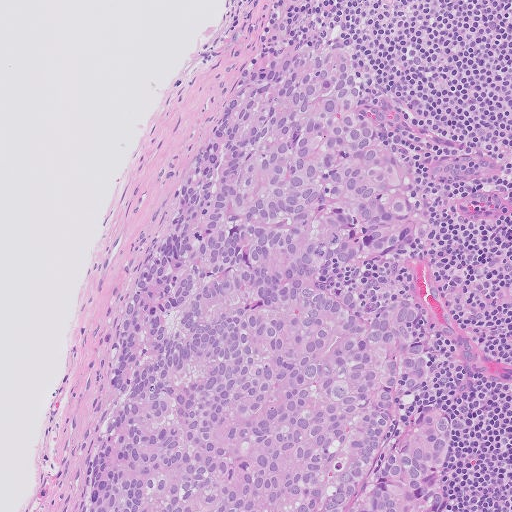
This is a crop of a whole-slide image: an H&E-stained breast-cancer sentinel lymph node section at roughly 10× magnification (the crop spans about 0.51 mm).
One metastatic tumour region; its boundary, reduced to 12 corners and listed clockwise: (314, 38), (407, 100), (419, 154), (418, 242), (346, 279), (426, 302), (454, 449), (441, 511), (58, 511), (106, 416), (122, 301), (252, 48).
The annotated tumour makes up about 50% of the crop.